Image:
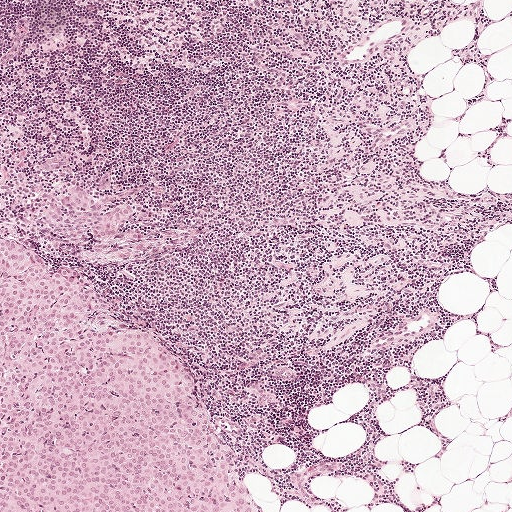
Lymph node section stained with H&E, from a whole-slide image of a breast-cancer sentinel node. Magnification about 5×, about 1 mm across the frame.
Question:
Show where the tumour is in this image.
Answer:
The outlined metastatic tumour's edge, as a closed clockwise path of 13 points: (134, 179), (157, 184), (157, 220), (54, 259), (83, 269), (126, 316), (193, 355), (271, 511), (0, 511), (0, 226), (39, 189), (61, 180), (105, 190).
The annotated tumour makes up about 20% of the crop.